Lymph node section stained with H&E, from a whole-slide image of a breast-cancer sentinel node. Magnification about 5×, about 0.93 mm across the frame.
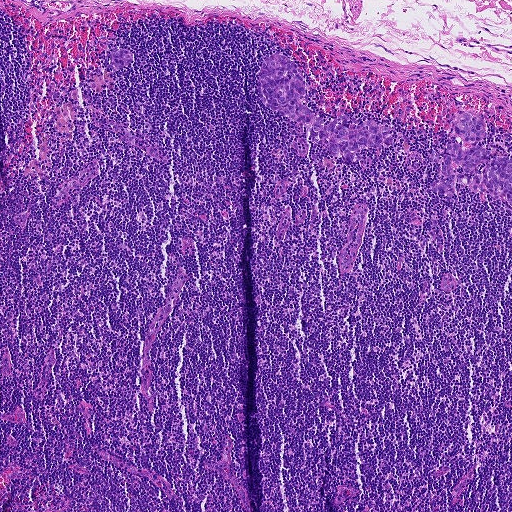
Boundaries of four metastatic tumour regions, simplified and listed clockwise, largest first: region 1: (274, 54), (282, 55), (301, 73), (304, 91), (300, 103), (323, 122), (342, 123), (341, 115), (348, 118), (348, 127), (369, 120), (384, 124), (394, 145), (362, 148), (359, 160), (350, 161), (331, 152), (327, 144), (314, 141), (307, 125), (266, 107), (259, 96), (257, 74), (263, 61); region 2: (450, 144), (465, 150), (478, 146), (486, 149), (486, 158), (476, 167), (480, 173), (491, 158), (509, 156), (511, 147), (511, 208), (489, 195), (486, 187), (485, 192), (476, 194), (456, 181), (451, 198), (435, 192), (430, 185), (439, 175); region 3: (467, 112), (480, 116), (485, 129), (484, 138), (480, 141), (467, 143), (458, 134), (454, 126), (459, 116); region 4: (128, 49), (132, 53), (132, 63), (123, 68), (118, 69), (113, 68), (111, 63), (113, 50).
Tumour covers about 5% of the frame.